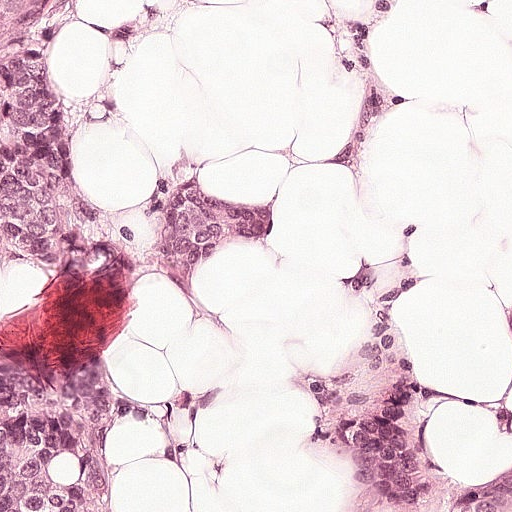
A 0.25-mm field of an H&E-stained sentinel lymph node from a breast-cancer patient (whole-slide image), shown at about 20×.
This field holds annotated metastatic tumour.
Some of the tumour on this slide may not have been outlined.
Outlines of two tumour regions, largest first (closed clockwise paths, crop pixels): region 1: (0, 0), (116, 0), (90, 40), (90, 82), (181, 117), (209, 174), (209, 202), (265, 237), (258, 286), (146, 420), (152, 511), (0, 511); region 2: (329, 251), (371, 251), (385, 265), (434, 279), (505, 272), (511, 511), (286, 511), (272, 378).
The annotated tumour makes up about 55% of the crop.